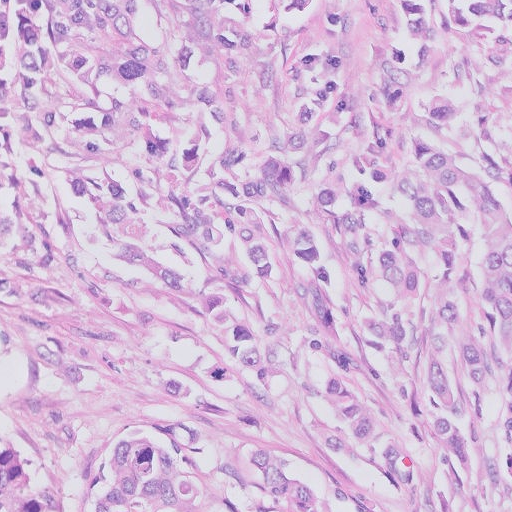
This is a crop of a whole-slide image: an H&E-stained breast-cancer sentinel lymph node section at roughly 20× magnification (the crop spans about 0.26 mm).
Metastatic tumour covers the whole field.
Over 95% of the image area is annotated as tumour.